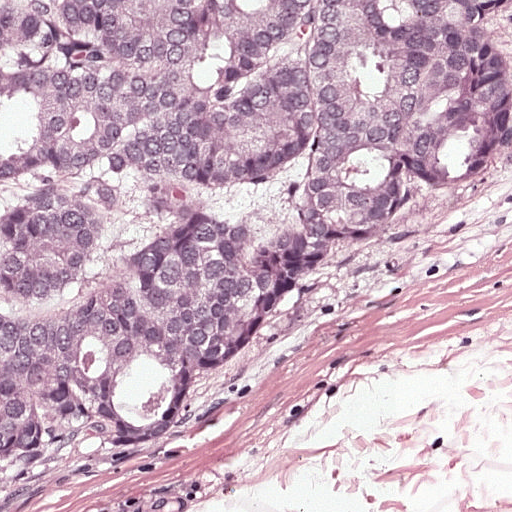
Lymph node section stained with H&E, from a whole-slide image of a breast-cancer sentinel node. Magnification about 20×, about 0.25 mm across the frame.
Question: Where is the metastatic tumour in this field?
Answer: The outlined metastatic tumour's edge, as a closed clockwise path of 9 points: (0, 0), (511, 0), (511, 192), (318, 286), (294, 320), (220, 361), (172, 435), (136, 459), (0, 497).
About 70% of this field is tumour.